A 0.93-mm field of an H&E-stained sentinel lymph node from a breast-cancer patient (whole-slide image), shown at about 5×.
Image:
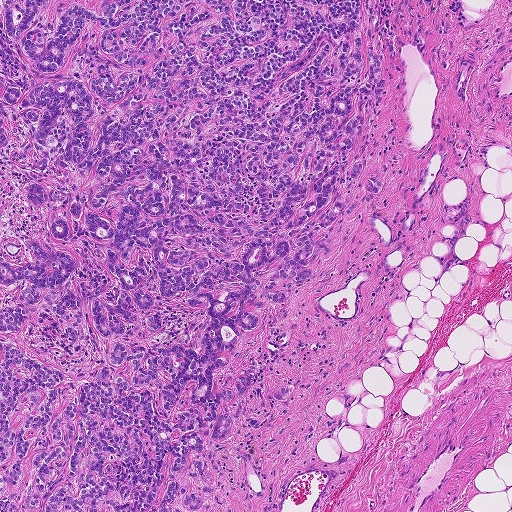
Question:
Which parts of this field are metastatic tumour?
Answer:
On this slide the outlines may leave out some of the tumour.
Boundaries of two metastatic tumour regions, simplified and listed clockwise, largest first: region 1: (0, 0), (363, 0), (362, 55), (378, 52), (385, 82), (348, 165), (385, 192), (344, 180), (317, 273), (252, 312), (262, 325), (215, 386), (257, 354), (255, 382), (227, 405), (231, 436), (207, 442), (215, 494), (189, 511), (0, 511); region 2: (289, 384), (294, 384), (295, 389), (291, 395), (285, 400), (278, 400), (272, 399), (270, 392), (282, 385).
The annotated tumour makes up about 60% of the crop.